A 0.25-mm field of an H&E-stained sentinel lymph node from a breast-cancer patient (whole-slide image), shown at about 20×.
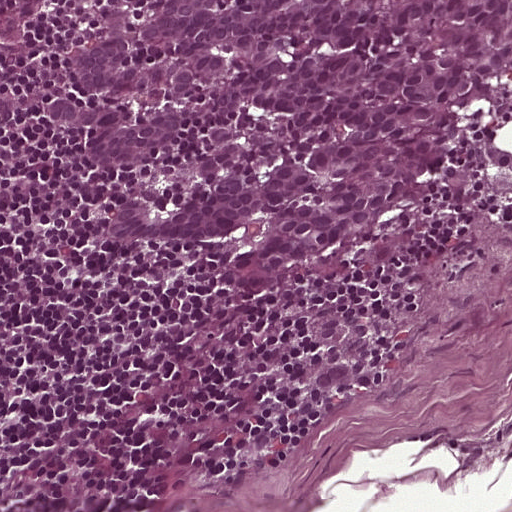
Tumour region outline (a closed clockwise path, crop pixels): (74, 0), (511, 0), (499, 144), (511, 173), (485, 165), (396, 265), (354, 286), (370, 330), (366, 374), (346, 396), (312, 389), (320, 354), (301, 286), (246, 309), (188, 273), (84, 271), (82, 208), (30, 123), (30, 90).
The annotated tumour makes up about 45% of the crop.